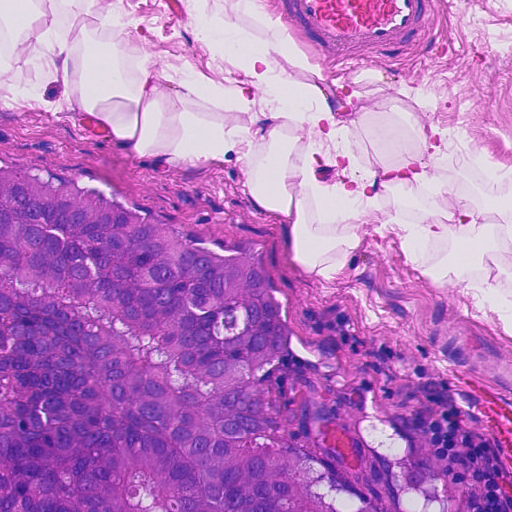
This is a crop of a whole-slide image: an H&E-stained breast-cancer sentinel lymph node section at roughly 20× magnification (the crop spans about 0.23 mm).
Question: Describe where the metastatic carcinoma lies in this crop.
Answer: The outlined metastatic tumour's edge, as a closed clockwise path of 13 points: (0, 165), (109, 196), (207, 252), (256, 252), (292, 328), (281, 362), (253, 386), (264, 427), (244, 444), (297, 449), (309, 486), (339, 511), (0, 511).
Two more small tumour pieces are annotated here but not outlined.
About 35% of the image area is annotated as tumour.